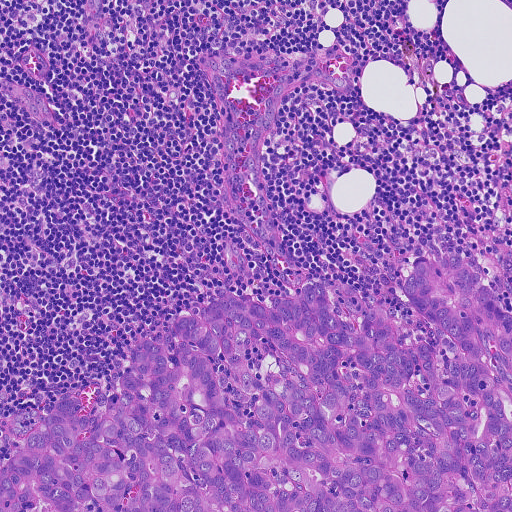
H&E-stained section of a sentinel lymph node (breast cancer), from a whole-slide image, viewed at about 10×: the field is about 0.46 mm across.
The outlined metastatic tumour's edge, as a closed clockwise path of 22 points: (436, 255), (476, 270), (504, 311), (511, 511), (0, 511), (0, 471), (64, 394), (79, 396), (78, 415), (106, 412), (132, 348), (214, 293), (272, 306), (311, 277), (344, 324), (358, 331), (370, 307), (384, 307), (405, 346), (434, 346), (403, 282), (419, 258).
Tumour covers about 35% of the frame.